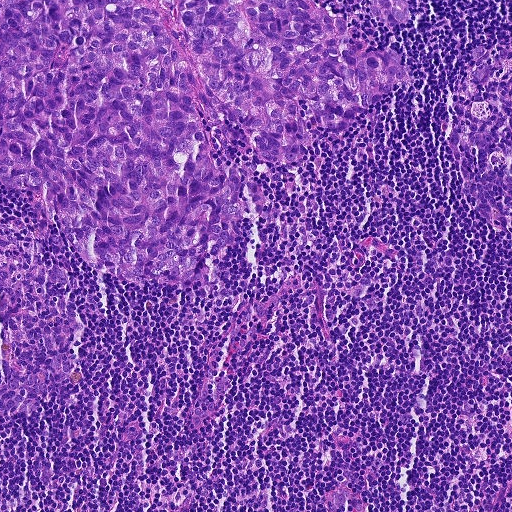
This is a crop of a whole-slide image: an H&E-stained breast-cancer sentinel lymph node section at roughly 10× magnification (the crop spans about 0.46 mm).
Outlines of two tumour regions, largest first (closed clockwise paths, crop pixels): region 1: (0, 0), (149, 0), (178, 30), (175, 0), (315, 0), (412, 79), (349, 127), (323, 132), (291, 170), (252, 158), (243, 132), (217, 126), (214, 165), (254, 171), (265, 210), (232, 227), (228, 252), (192, 274), (124, 282), (77, 254), (42, 196), (4, 187); region 2: (371, 0), (403, 0), (408, 14), (406, 24), (397, 26), (387, 24), (378, 20), (370, 13), (369, 3).
About 30% of this field is tumour.